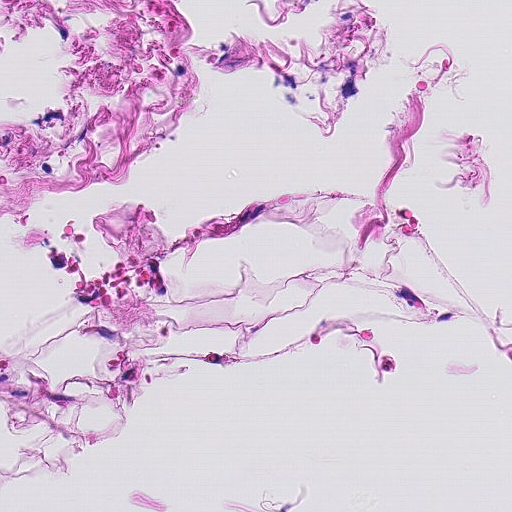
This is a crop of a whole-slide image: an H&E-stained breast-cancer sentinel lymph node section at roughly 20× magnification (the crop spans about 0.23 mm).